H&E-stained section of a sentinel lymph node (breast cancer), from a whole-slide image, viewed at about 40×: the field is about 0.12 mm across.
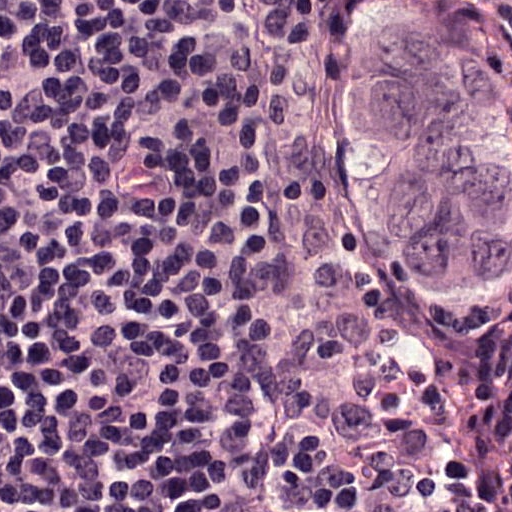
This field holds annotated metastatic tumour.
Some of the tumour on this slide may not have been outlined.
The outlined metastatic tumour's edge, as a closed clockwise path of 11 points: (349, 0), (420, 2), (493, 59), (511, 127), (511, 265), (491, 283), (379, 257), (351, 229), (334, 190), (312, 176), (312, 82).
The annotated tumour makes up about 15% of the crop.